H&E-stained section of a sentinel lymph node (breast cancer), from a whole-slide image, viewed at about 5×: the field is about 1 mm across.
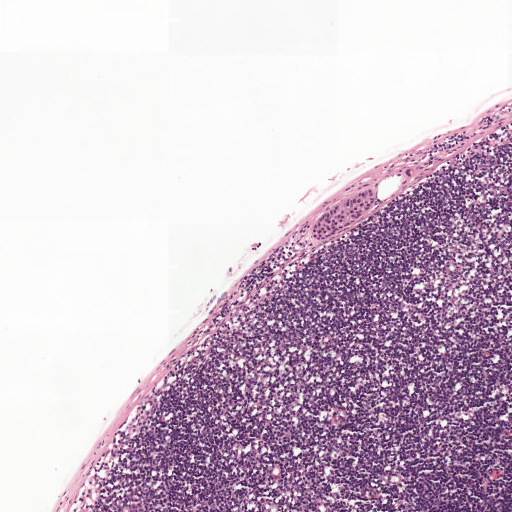
Question: Outline the metastatic carcinoma in this image, as closed paths of (x, y) pixel coordinates.
Answer: The outlined metastatic tumour's edge, as a closed clockwise path of 10 points: (370, 188), (374, 191), (373, 206), (348, 228), (325, 241), (312, 239), (310, 231), (317, 220), (326, 209), (355, 189).
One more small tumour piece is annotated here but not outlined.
Tumour covers under 5% of the frame.